This is a crop of a whole-slide image: an H&E-stained breast-cancer sentinel lymph node section at roughly 10× magnification (the crop spans about 0.5 mm).
Question: 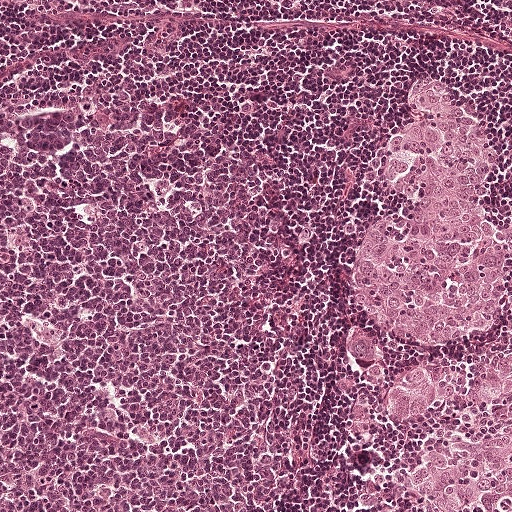
Roughly what share of this field is metastatic tumour?

Choices:
 (A) about 5% or less
 (B) about 25% to 45%
 (C) none: no tumour is outlined
 (D) about 10% to 20%
 (E) about 50% or more

Answer: (B) about 25% to 45%
About 25% of the field is tumour.
Tumour region outline (a closed clockwise path, crop pixels): (427, 66), (454, 78), (511, 204), (511, 511), (367, 511), (343, 443), (339, 326), (352, 244), (382, 222), (392, 198), (374, 139), (407, 72).